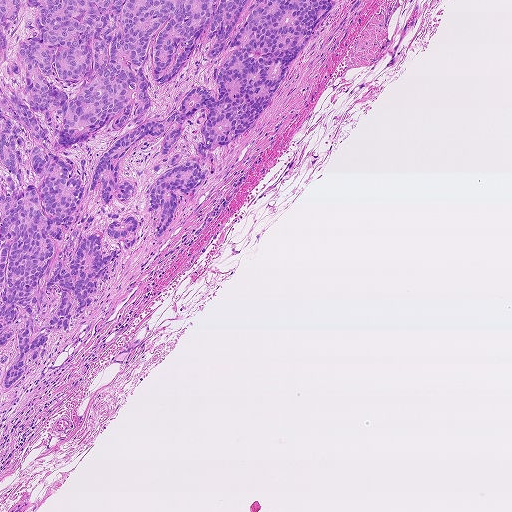
H&E-stained section of a sentinel lymph node (breast cancer), from a whole-slide image, viewed at about 5×: the field is about 0.93 mm across.
The outlined metastatic tumour's edge, as a closed clockwise path of 17 points: (0, 0), (332, 0), (256, 123), (208, 151), (201, 166), (217, 167), (181, 199), (163, 236), (153, 243), (158, 211), (136, 246), (119, 252), (94, 306), (65, 336), (56, 330), (41, 363), (3, 394).
About 25% of the image area is annotated as tumour.